Image:
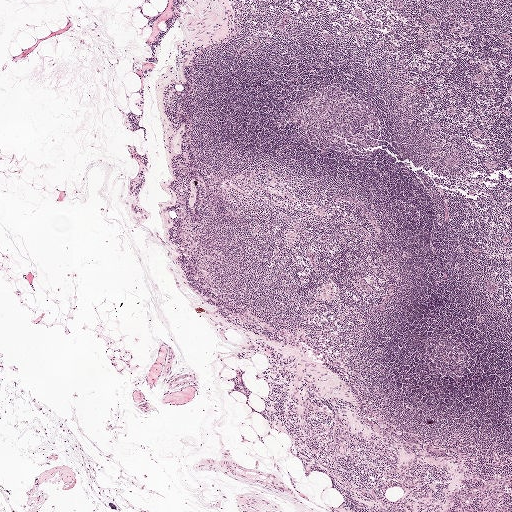
H&E-stained section of a sentinel lymph node (breast cancer), from a whole-slide image, viewed at about 2.5×: the field is about 2.0 mm across.
Question:
Is any metastatic breast cancer visible in this crop?
Answer:
No. No metastatic tumour is outlined in this field.